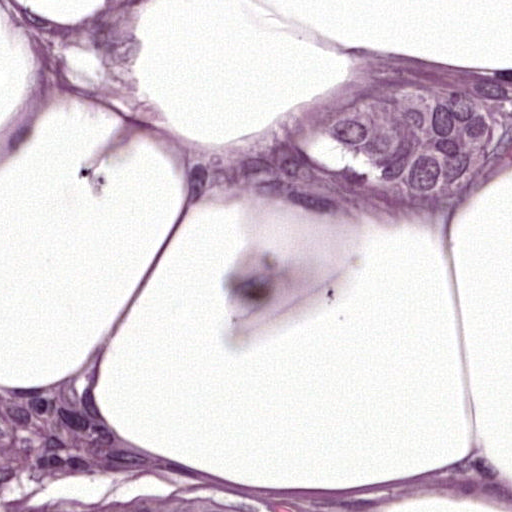
A 0.12-mm field of an H&E-stained sentinel lymph node from a breast-cancer patient (whole-slide image), shown at about 40×.
Two metastatic tumour regions, each outlined as a closed clockwise path in crop pixels (x, y), largest first: region 1: (452, 87), (479, 102), (501, 125), (497, 156), (475, 177), (444, 185), (413, 185), (324, 145), (298, 127), (388, 96); region 2: (161, 485), (243, 506), (250, 511), (64, 511), (79, 504).
Tumour covers about 5% of the frame.